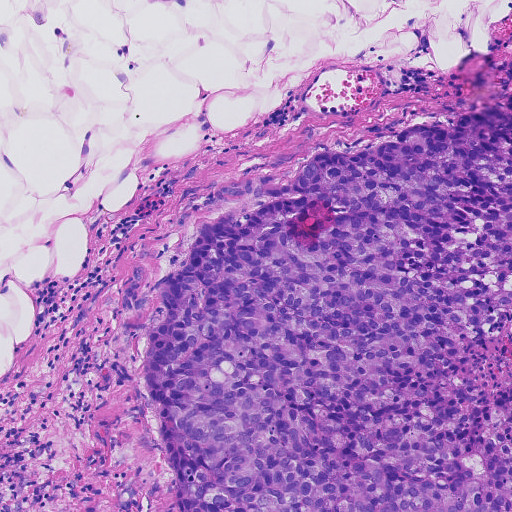
This is a crop of a whole-slide image: an H&E-stained breast-cancer sentinel lymph node section at roughly 10× magnification (the crop spans about 0.46 mm).
One metastatic tumour region; its boundary, reduced to 10 corners and listed clockwise: (506, 94), (511, 511), (179, 511), (120, 336), (134, 265), (156, 281), (224, 183), (283, 180), (316, 152), (450, 124).
About 50% of the image area is annotated as tumour.